Image:
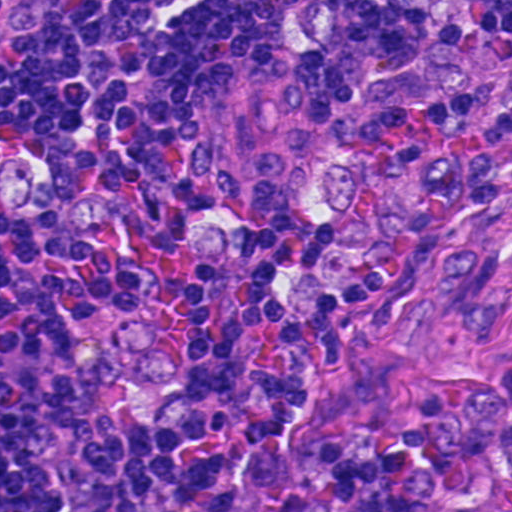
H&E-stained section of a sentinel lymph node (breast cancer), from a whole-slide image, viewed at about 40×: the field is about 0.12 mm across.
Question:
Show where the tumour is in this image.
Answer:
Outlines of two tumour regions, largest first (closed clockwise paths, crop pixels): region 1: (402, 106), (486, 163), (382, 317), (248, 402), (127, 409), (115, 365), (45, 260), (0, 229), (0, 145), (186, 204), (273, 198), (341, 128); region 2: (511, 388), (511, 511), (397, 511), (438, 461), (479, 416).
About 35% of the image area is annotated as tumour.

Image:
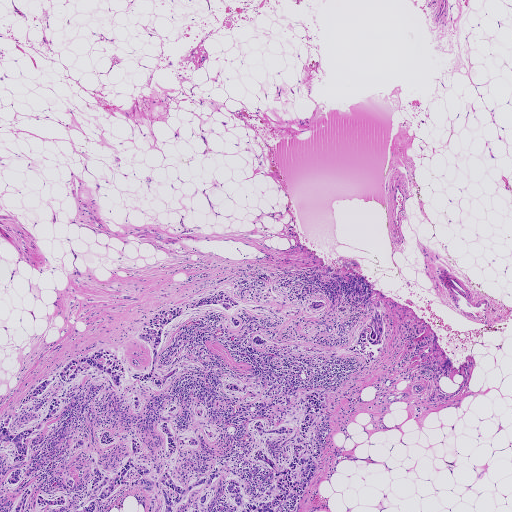
A 1.9-mm field of an H&E-stained sentinel lymph node from a breast-cancer patient (whole-slide image), shown at about 2.5×.
Question:
Show where the tumour is in this image.
Answer:
Eight metastatic tumour regions, each outlined as a closed clockwise path in crop pixels (x, y), largest first: region 1: (230, 291), (236, 329), (208, 306), (169, 323), (156, 362), (180, 367), (163, 390), (141, 388), (140, 416), (178, 401), (187, 428), (193, 402), (207, 404), (222, 430), (217, 469), (256, 497), (275, 480), (249, 462), (252, 417), (297, 426), (305, 394), (327, 392), (312, 431), (317, 474), (281, 507), (164, 511), (159, 496), (150, 511), (150, 494), (124, 484), (93, 511), (0, 511), (0, 423), (37, 382), (103, 347), (130, 372), (148, 370), (138, 339), (154, 316); region 2: (349, 272), (355, 272), (368, 279), (372, 294), (365, 307), (353, 307), (344, 302), (333, 304), (320, 289), (324, 280), (329, 280), (333, 274), (340, 274), (347, 281), (349, 278), (345, 273); region 3: (379, 308), (382, 309), (386, 318), (386, 333), (384, 347), (373, 362), (364, 370), (360, 371), (364, 361), (359, 354), (344, 351), (344, 348), (354, 343), (361, 327); region 4: (232, 379), (245, 383), (246, 388), (243, 392), (230, 393), (223, 389), (224, 382); region 5: (255, 334), (260, 334), (267, 337), (269, 343), (266, 345), (259, 346), (253, 345), (250, 339); region 6: (317, 300), (325, 300), (325, 304), (323, 308), (315, 310), (309, 309), (308, 305), (312, 301); region 7: (243, 279), (249, 281), (245, 285), (235, 288), (233, 287), (236, 283); region 8: (230, 276), (228, 279), (223, 283), (215, 284), (216, 281), (223, 277).
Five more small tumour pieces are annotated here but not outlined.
The annotated tumour makes up about 15% of the crop.

Image:
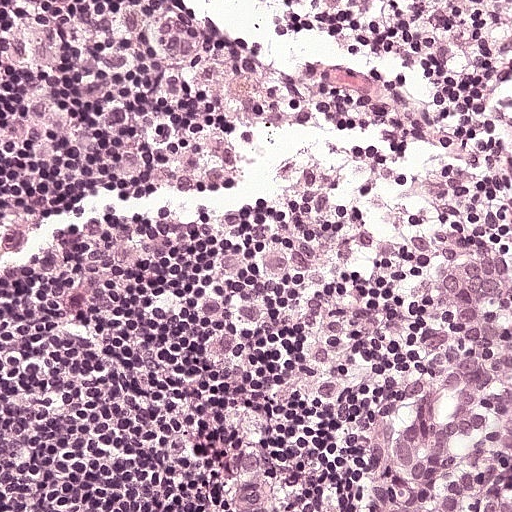
Lymph node section stained with H&E, from a whole-slide image of a breast-cancer sentinel node. Magnification about 20×, about 0.25 mm across the frame.
Question:
Show where the tumour is in this image.
Answer:
One metastatic tumour region; its boundary, reduced to 7 corners and listed clockwise: (480, 224), (510, 233), (511, 511), (414, 511), (411, 408), (428, 298), (466, 232).
About 10% of this field is tumour.

Image:
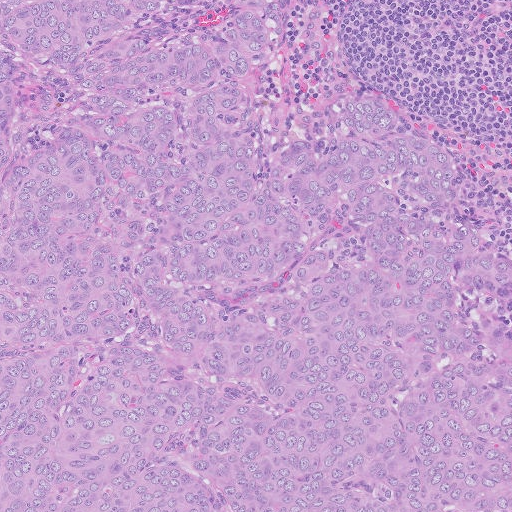
This is a crop of a whole-slide image: an H&E-stained breast-cancer sentinel lymph node section at roughly 10× magnification (the crop spans about 0.51 mm).
Question:
Show where the tumour is in this image.
Answer:
The outlined metastatic tumour's edge, as a closed clockwise path of 13 points: (0, 0), (281, 0), (281, 81), (263, 144), (284, 146), (348, 89), (369, 87), (449, 144), (463, 184), (454, 203), (504, 246), (511, 511), (0, 511).
Tumour covers about 85% of the frame.